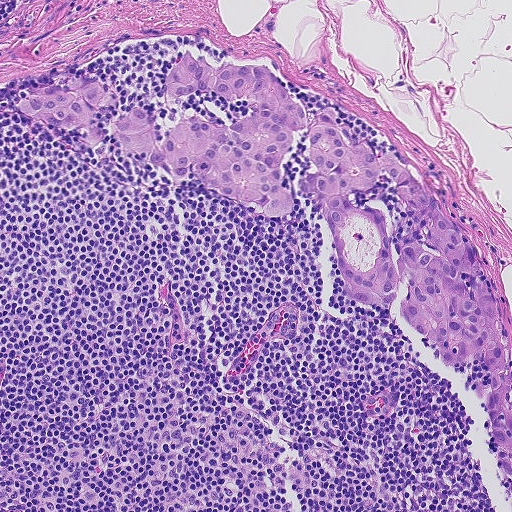
Lymph node section stained with H&E, from a whole-slide image of a breast-cancer sentinel node. Magnification about 10×, about 0.46 mm across the frame.
Question: Is there metastatic carcinoma in this field?
Answer: Yes.
One metastatic tumour region; its boundary, reduced to 38 corners and listed clockwise: (186, 48), (216, 66), (267, 66), (310, 119), (326, 106), (355, 146), (391, 150), (476, 246), (496, 295), (511, 368), (511, 482), (473, 392), (487, 367), (439, 361), (402, 318), (403, 285), (378, 308), (348, 294), (325, 218), (296, 190), (318, 170), (310, 131), (294, 132), (279, 162), (294, 204), (279, 218), (137, 158), (114, 111), (94, 114), (104, 140), (15, 106), (62, 75), (157, 114), (160, 145), (174, 119), (249, 116), (216, 93), (168, 96).
About 20% of this field is tumour.